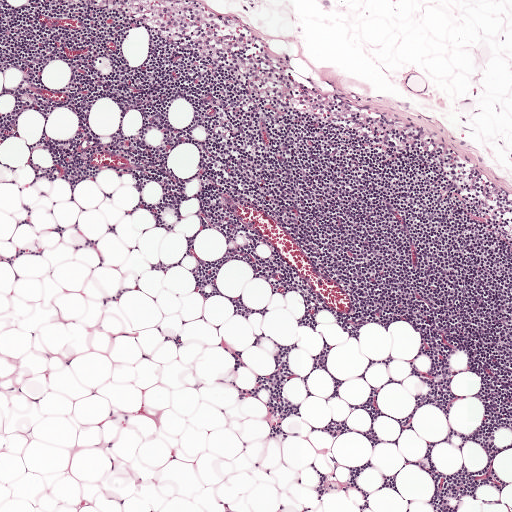
A 1-mm field of an H&E-stained sentinel lymph node from a breast-cancer patient (whole-slide image), shown at about 5×.